Image:
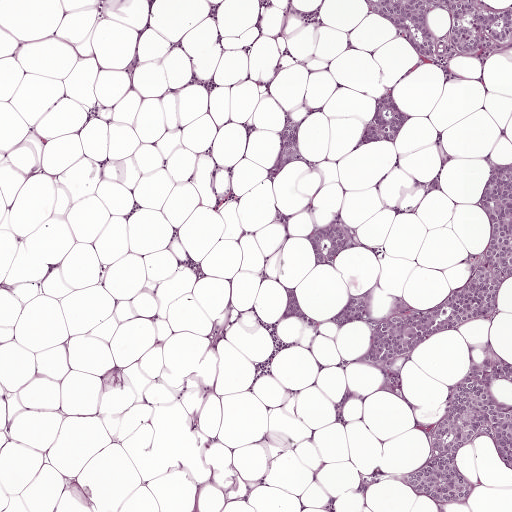
Lymph node section stained with H&E, from a whole-slide image of a breast-cancer sentinel node. Magnification about 5×, about 1 mm across the frame.
Question:
Trace the edge of each tumour region in this crop, as (x, y) pixel points.
Answer:
Seven metastatic tumour regions, each outlined as a closed clockwise path in crop pixels (x, y), largest first: region 1: (511, 162), (511, 274), (501, 280), (496, 311), (455, 330), (428, 332), (412, 350), (393, 354), (388, 368), (396, 372), (400, 382), (400, 387), (392, 389), (382, 372), (365, 366), (375, 332), (367, 322), (356, 318), (345, 321), (334, 317), (337, 306), (358, 296), (368, 304), (366, 315), (375, 322), (385, 316), (428, 310), (460, 290), (468, 281), (474, 258), (486, 254), (489, 230), (480, 207), (495, 171); region 2: (488, 358), (511, 363), (511, 378), (501, 380), (488, 389), (493, 403), (507, 408), (511, 405), (511, 472), (503, 460), (493, 433), (479, 435), (456, 452), (457, 466), (467, 477), (471, 490), (462, 501), (418, 496), (407, 486), (403, 472), (416, 467), (458, 390), (467, 378), (480, 371); region 3: (360, 0), (474, 0), (482, 7), (511, 13), (511, 44), (448, 62), (433, 62), (412, 41); region 4: (390, 97), (406, 108), (407, 120), (402, 130), (395, 138), (374, 143), (362, 140), (363, 129), (371, 122), (380, 101); region 5: (340, 224), (346, 231), (347, 242), (342, 251), (323, 263), (314, 257), (307, 236); region 6: (296, 127), (297, 138), (300, 146), (291, 151), (279, 149), (280, 138), (285, 128); region 7: (285, 287), (293, 290), (296, 300), (305, 312), (306, 320), (293, 314), (282, 318), (287, 297).
Tumour covers about 10% of the frame.